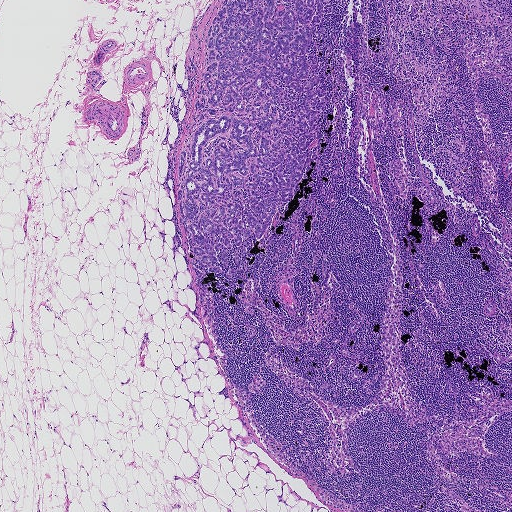
Lymph node section stained with H&E, from a whole-slide image of a breast-cancer sentinel node. Magnification about 2.5×, about 1.9 mm across the frame.
Tumour region outline (a closed clockwise path, crop pixels): (223, 0), (326, 2), (305, 54), (326, 89), (321, 138), (307, 148), (326, 146), (321, 173), (314, 158), (262, 237), (252, 230), (242, 238), (245, 256), (237, 262), (230, 248), (226, 267), (216, 258), (224, 273), (199, 264), (177, 197), (180, 153), (204, 120), (194, 113), (206, 36).
Tumour covers about 10% of the frame.